Question: 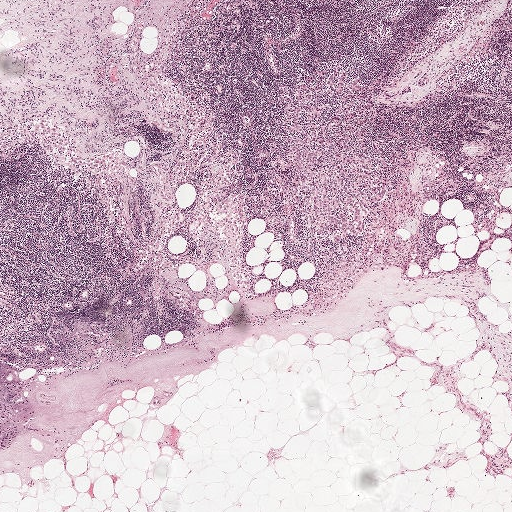
Lymph node section stained with H&E, from a whole-slide image of a breast-cancer sentinel node. Magnification about 2.5×, about 2.0 mm across the frame.
Estimate the proportion of this field that is metastatic tumour.

Choices:
 (A) about 5% or less
 (B) about 25% to 45%
 (C) none: no tumour is outlined
 (D) about 10% to 20%
 (E) about 50% or more

Answer: (A) about 5% or less
Metastatic tumour outline, simplified to 24 points and listed clockwise in crop pixels (x, y): (333, 70), (349, 73), (349, 88), (352, 79), (363, 76), (360, 84), (375, 86), (377, 119), (366, 146), (382, 184), (387, 180), (382, 199), (370, 203), (363, 232), (355, 234), (352, 228), (341, 243), (315, 237), (278, 186), (293, 175), (280, 97), (297, 104), (299, 84), (327, 82).
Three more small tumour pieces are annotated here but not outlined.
About 5% of the field is tumour.